H&E-stained section of a sentinel lymph node (breast cancer), from a whole-slide image, viewed at about 20×: the field is about 0.25 mm across.
Image:
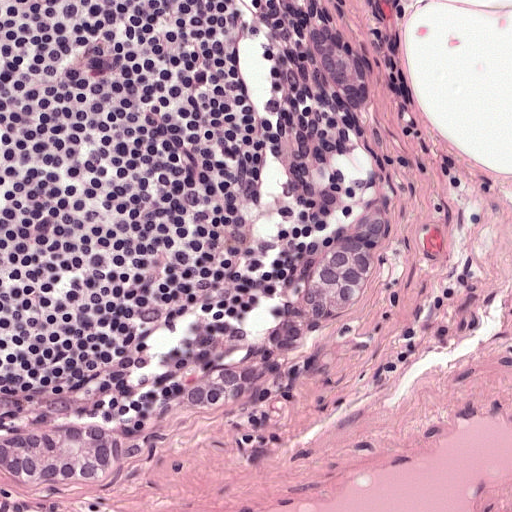
Question:
Which parts of this field are metastatic tumour? Answer with the outline of each region, in pixels.
Answer:
Outlines of three tumour regions, largest first (closed clockwise paths, crop pixels): region 1: (376, 202), (388, 235), (377, 264), (342, 315), (271, 377), (244, 392), (216, 403), (185, 402), (188, 385), (232, 366), (258, 347), (314, 272); region 2: (101, 424), (118, 432), (122, 458), (109, 482), (22, 484), (0, 474), (0, 438), (9, 430), (40, 426); region 3: (311, 18), (335, 24), (370, 49), (371, 104), (351, 121), (324, 91), (310, 56).
The annotated tumour makes up about 10% of the crop.